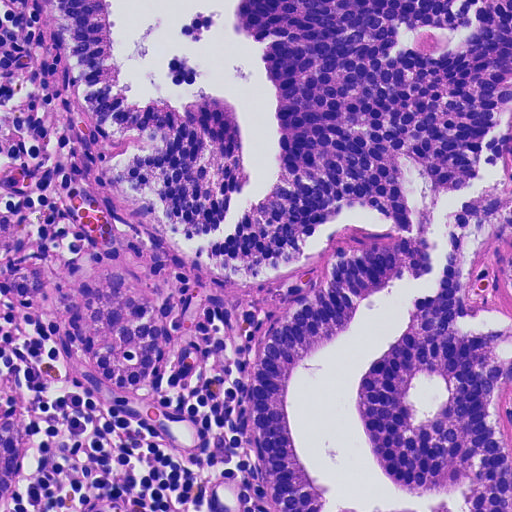
H&E-stained section of a sentinel lymph node (breast cancer), from a whole-slide image, viewed at about 20×: the field is about 0.23 mm across.
Boundaries of four metastatic tumour regions, simplified and listed clockwise, largest first: region 1: (53, 0), (511, 0), (511, 385), (497, 390), (496, 416), (511, 466), (511, 511), (276, 511), (253, 458), (258, 357), (273, 327), (322, 284), (329, 253), (389, 244), (396, 228), (349, 209), (322, 229), (309, 258), (249, 285), (166, 238), (112, 183), (122, 146), (88, 120); region 2: (116, 248), (156, 294), (168, 320), (168, 349), (150, 373), (124, 386), (97, 377), (78, 354), (60, 313), (72, 286), (90, 263); region 3: (0, 208), (29, 228), (17, 257), (47, 264), (52, 294), (24, 306), (0, 286), (10, 260), (0, 262); region 4: (13, 416), (18, 424), (23, 452), (23, 478), (8, 502), (0, 505), (0, 423).
The annotated tumour makes up about 70% of the crop.